Image:
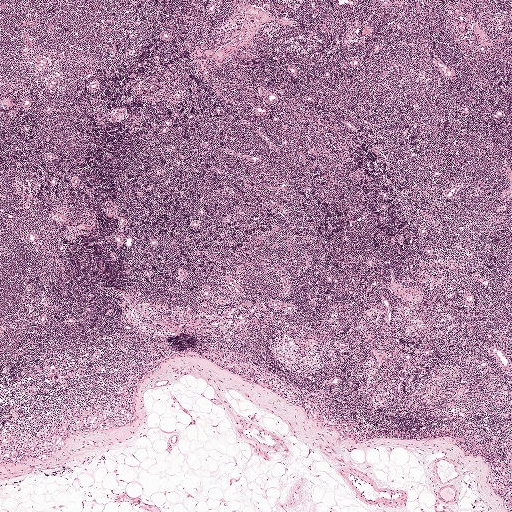
This is a crop of a whole-slide image: an H&E-stained breast-cancer sentinel lymph node section at roughly 2.5× magnification (the crop spans about 2.0 mm).
Question:
Does this lymph node field contain metastatic tumour?
Answer:
No, this field holds no outlined metastasis.